Question: 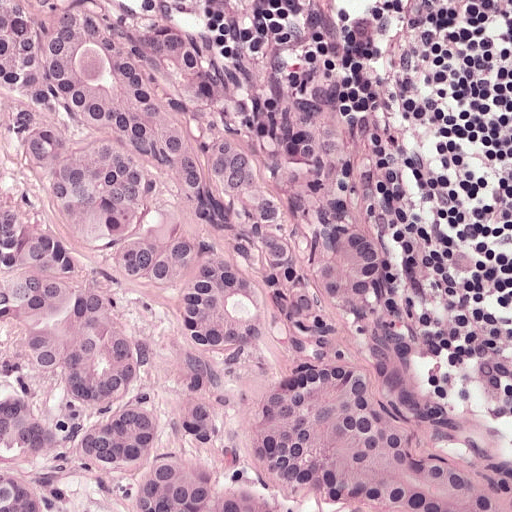
This is a crop of a whole-slide image: an H&E-stained breast-cancer sentinel lymph node section at roughly 20× magnification (the crop spans about 0.25 mm).
Roughly what share of this field is metastatic tumour?

Choices:
 (A) about 25% to 45%
 (B) none: no tumour is outlined
 (C) about 50% or more
 (D) about 10% to 20%
 (E) about 5% or less

Answer: (C) about 50% or more
About 55% of the field is tumour.
Outlines of two tumour regions, largest first (closed clockwise paths, crop pixels): region 1: (0, 0), (86, 0), (166, 26), (198, 42), (218, 73), (238, 142), (298, 232), (367, 232), (379, 265), (327, 302), (330, 338), (302, 358), (272, 346), (270, 314), (235, 368), (218, 437), (193, 447), (180, 426), (192, 356), (173, 326), (176, 291), (126, 283), (61, 224), (7, 93); region 2: (0, 143), (18, 209), (150, 335), (123, 405), (150, 411), (163, 445), (199, 455), (224, 491), (252, 482), (239, 420), (256, 390), (322, 362), (384, 392), (511, 511), (321, 498), (0, 511), (0, 384), (54, 418), (118, 407), (68, 400), (64, 368), (40, 371), (17, 324), (0, 327).
Question: 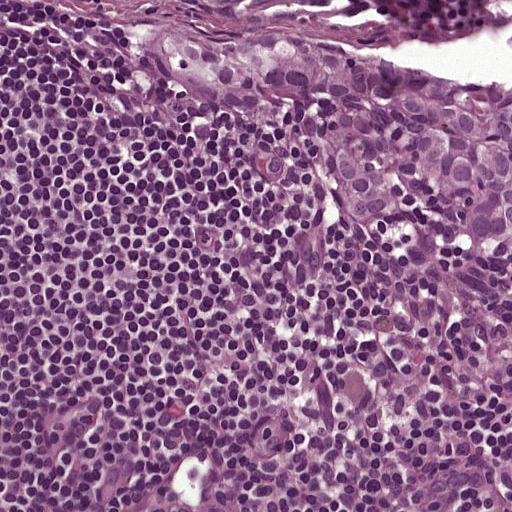
Lymph node section stained with H&E, from a whole-slide image of a breast-cancer sentinel node. Magnification about 20×, about 0.25 mm across the frame.
Roughly what share of this field is metastatic tumour?

Choices:
 (A) about 25% to 45%
 (B) about 50% or more
 (C) about 10% to 20%
 (D) none: no tumour is outlined
 (E) about 5% or less

Answer: (C) about 10% to 20%
About 20% of the field is tumour.
The outlined metastatic tumour's edge, as a closed clockwise path of 12 points: (159, 28), (197, 28), (230, 44), (292, 30), (446, 71), (511, 72), (511, 291), (492, 256), (394, 240), (339, 220), (266, 131), (136, 57).
Question: 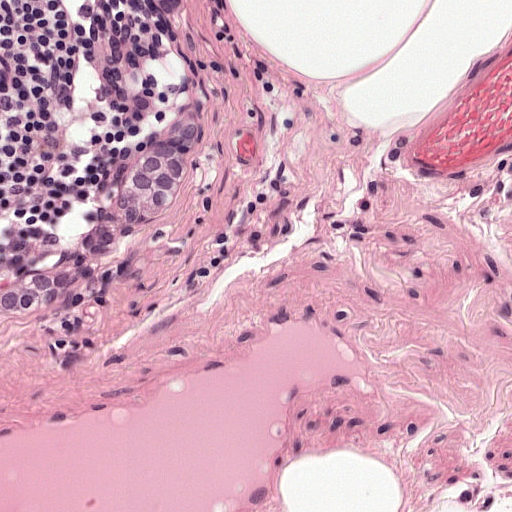
This is a crop of a whole-slide image: an H&E-stained breast-cancer sentinel lymph node section at roughly 20× magnification (the crop spans about 0.25 mm).
Roughly what share of this field is metastatic tumour?

Choices:
 (A) about 5% or less
 (B) none: no tumour is outlined
 (C) about 25% to 45%
 (D) about 50% or more
 (E) about 10% to 20%

Answer: (A) about 5% or less
About 5% of the field is tumour.
Two metastatic tumour regions, each outlined as a closed clockwise path in crop pixels (x, y), largest first: region 1: (190, 106), (201, 140), (190, 170), (154, 220), (84, 282), (58, 297), (28, 308), (0, 307), (0, 290), (44, 271), (70, 252), (128, 176); region 2: (141, 0), (184, 0), (184, 9), (164, 26).
Question: 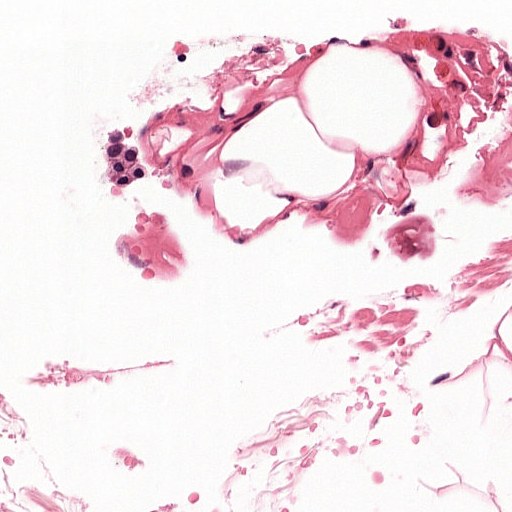
This is a crop of a whole-slide image: an H&E-stained breast-cancer sentinel lymph node section at roughly 20× magnification (the crop spans about 0.25 mm).
Roughly what share of this field is metastatic tumour?

Choices:
 (A) none: no tumour is outlined
 (B) about 25% to 45%
 (C) about 50% or more
 (D) about 10% to 20%
 (E) about 5% or less

Answer: (E) about 5% or less
Under 5% of the field is tumour.
Metastatic tumour outline, simplified to 11 points and listed clockwise in crop pixels (x, y): (116, 127), (135, 138), (148, 164), (152, 178), (146, 190), (135, 200), (120, 201), (108, 192), (98, 181), (99, 166), (105, 138).